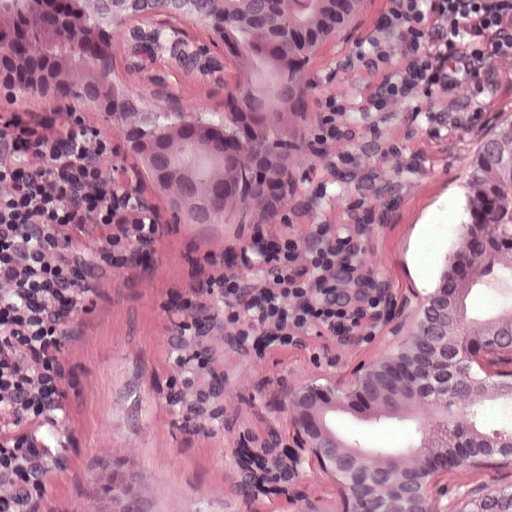
Lymph node section stained with H&E, from a whole-slide image of a breast-cancer sentinel node. Magnification about 20×, about 0.25 mm across the frame.
Boundaries of two metastatic tumour regions, simplified and listed clockwise, largest first: region 1: (0, 0), (511, 0), (511, 511), (27, 511), (82, 315), (149, 252), (119, 154), (58, 138), (0, 90); region 2: (0, 497), (20, 511), (0, 511).
The annotated tumour makes up about 85% of the crop.